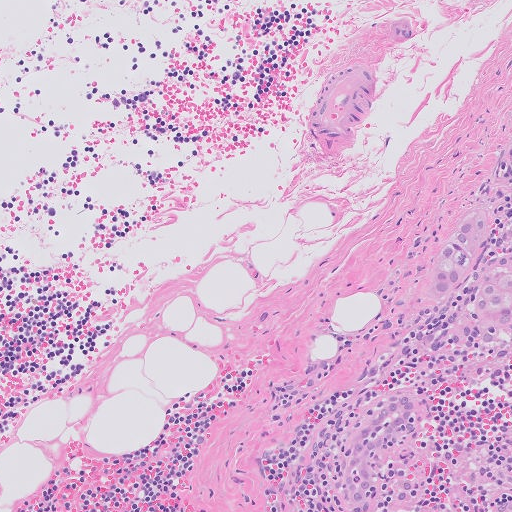
Lymph node section stained with H&E, from a whole-slide image of a breast-cancer sentinel node. Magnification about 10×, about 0.51 mm across the frame.
Outlines of two tumour regions, largest first (closed clockwise paths, crop pixels): region 1: (488, 210), (498, 221), (492, 252), (511, 243), (511, 339), (483, 352), (452, 353), (443, 342), (452, 315), (441, 305), (424, 306), (410, 299), (415, 272), (444, 232), (474, 211); region 2: (511, 132), (511, 169), (508, 168), (504, 154), (507, 140).
About 5% of the image area is annotated as tumour.